Question: 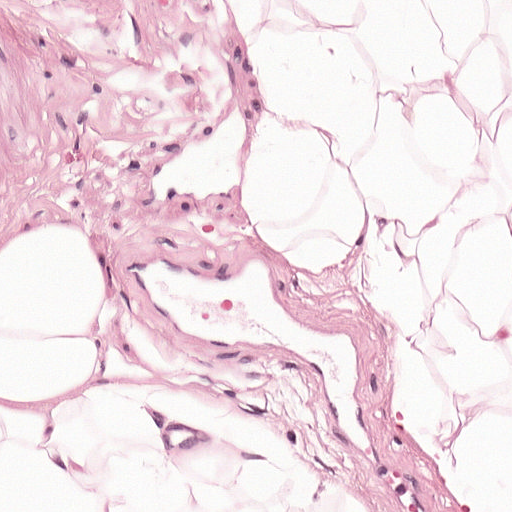
Which magnification is this H&E lymph node field most likely shown at?

Choices:
 (A) about 2.5×
 (B) about 5×
 (C) about 40×
 (D) about 10×
 (E) about 20×

Answer: (E) about 20×
A 0.25-mm field of an H&E-stained sentinel lymph node from a breast-cancer patient (whole-slide image), shown at about 20×.